Question: 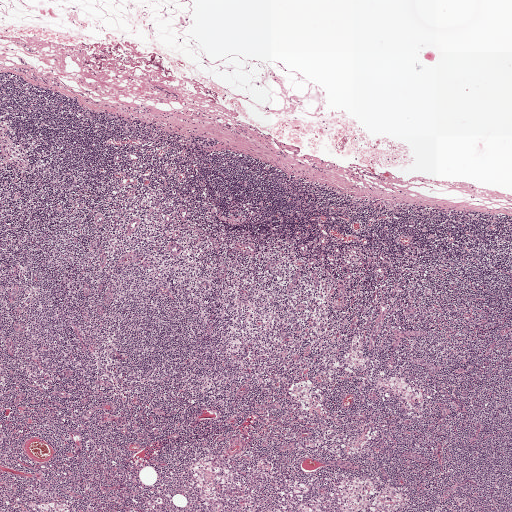
About what magnification does this crop show?

Choices:
 (A) about 10×
 (B) about 2.5×
 (C) about 20×
 (D) about 5×
 (E) about 40×

Answer: (B) about 2.5×
Lymph node section stained with H&E, from a whole-slide image of a breast-cancer sentinel node. Magnification about 2.5×, about 2.0 mm across the frame.